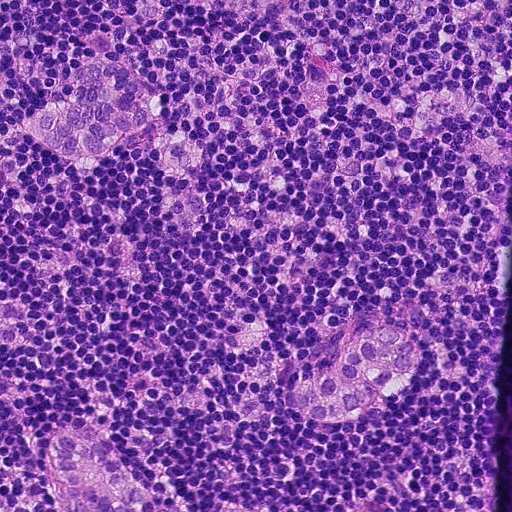
This is a crop of a whole-slide image: an H&E-stained breast-cancer sentinel lymph node section at roughly 20× magnification (the crop spans about 0.23 mm).
This field holds annotated metastatic tumour.
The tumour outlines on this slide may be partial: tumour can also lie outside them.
Boundaries of three metastatic tumour regions, simplified and listed clockwise, largest first: region 1: (356, 324), (395, 324), (415, 357), (496, 383), (511, 417), (496, 511), (41, 511), (41, 474), (52, 434), (92, 430), (129, 446), (170, 504), (208, 508), (240, 482), (257, 402), (280, 366); region 2: (107, 54), (144, 70), (164, 103), (208, 135), (199, 175), (164, 193), (84, 173), (0, 166), (0, 113), (68, 65); region 3: (0, 475), (20, 497), (37, 511), (0, 511).
About 25% of the image area is annotated as tumour.